Image:
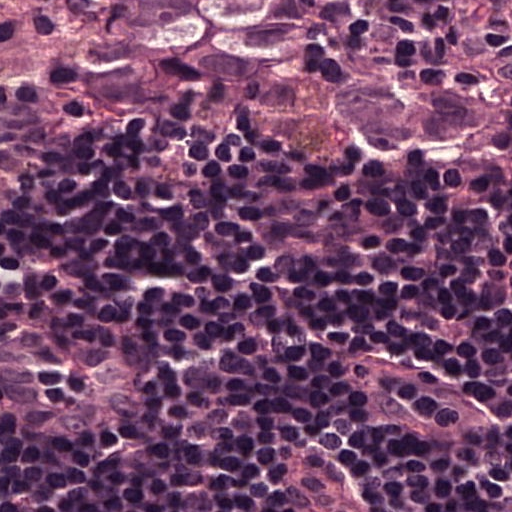
H&E-stained section of a sentinel lymph node (breast cancer), from a whole-slide image, viewed at about 40×: the field is about 0.12 mm across.
Question:
Which parts of this field are metastatic tumour?
Answer:
Tumour region outline (a closed clockwise path, crop pixels): (331, 0), (338, 107), (350, 132), (492, 189), (502, 225), (477, 253), (361, 254), (74, 196), (28, 157), (22, 108), (30, 74), (102, 2).
About 30% of this field is tumour.